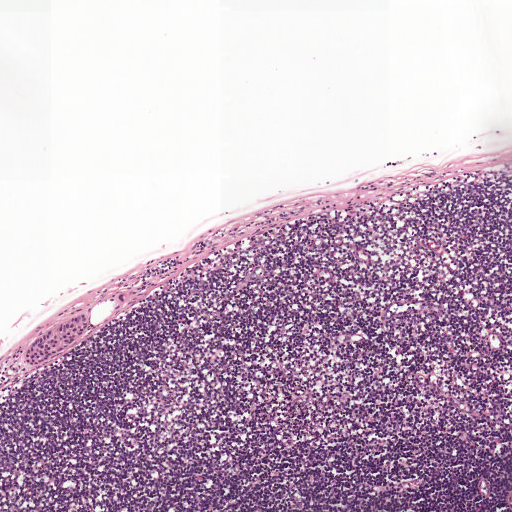
H&E-stained section of a sentinel lymph node (breast cancer), from a whole-slide image, viewed at about 5×: the field is about 1 mm across.
One metastatic tumour region; its boundary, reduced to 10 corners and listed clockwise: (83, 313), (87, 316), (86, 331), (60, 353), (38, 366), (26, 364), (23, 356), (30, 344), (39, 334), (68, 314).
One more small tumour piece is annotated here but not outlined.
Tumour covers under 5% of the frame.